A 0.46-mm field of an H&E-stained sentinel lymph node from a breast-cancer patient (whole-slide image), shown at about 10×.
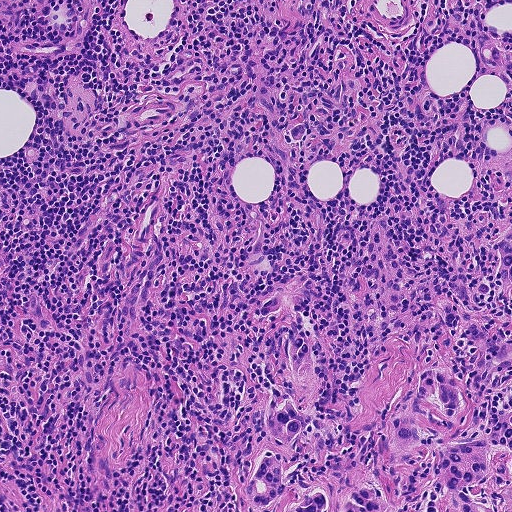
Three metastatic tumour regions, each outlined as a closed clockwise path in crop pixels (x, y), largest first: region 1: (296, 324), (308, 335), (316, 369), (312, 402), (372, 469), (393, 401), (432, 368), (463, 375), (476, 388), (483, 413), (511, 395), (511, 511), (282, 511), (288, 500), (268, 511), (242, 508), (244, 475), (264, 446), (275, 442), (264, 429), (269, 411), (288, 393), (286, 340); region 2: (472, 276), (480, 309), (510, 326), (511, 380), (492, 366), (469, 341), (455, 332), (438, 328), (430, 313), (438, 298), (446, 293), (455, 278); region 3: (508, 225), (511, 225), (511, 294), (503, 288), (498, 272), (496, 255), (497, 238).
The annotated tumour makes up about 15% of the crop.